Question: 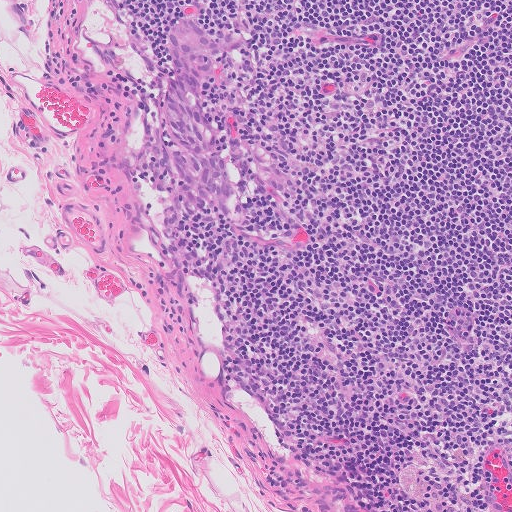
This is a crop of a whole-slide image: an H&E-stained breast-cancer sentinel lymph node section at roughly 10× magnification (the crop spans about 0.51 mm).
About how much of this crop is taken up by metastatic carcinoma?

Choices:
 (A) about 5% or less
 (B) about 50% or more
 (C) none: no tumour is outlined
 (D) about 25% to 45%
 (E) about 10% to 20%

Answer: (A) about 5% or less
About 5% of the field is tumour.
The outlined metastatic tumour's edge, as a closed clockwise path of 12 points: (191, 14), (215, 32), (224, 46), (224, 64), (209, 92), (233, 185), (222, 214), (206, 218), (177, 208), (158, 164), (158, 115), (176, 18).
Question: 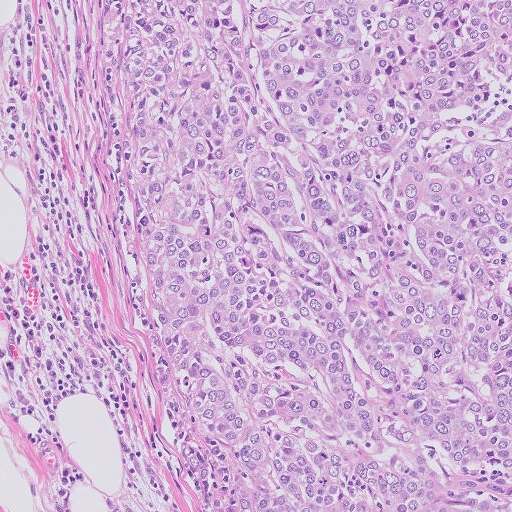
Lymph node section stained with H&E, from a whole-slide image of a breast-cancer sentinel node. Magnification about 10×, about 0.51 mm across the frame.
About how much of this crop is taken up by metastatic carcinoma?

Choices:
 (A) about 5% or less
 (B) about 25% to 45%
 (C) none: no tumour is outlined
 (D) about 50% or more
 (E) about 10% to 20%

Answer: (D) about 50% or more
About 75% of the field is tumour.
The outlined metastatic tumour's edge, as a closed clockwise path of 5 points: (511, 0), (511, 511), (219, 511), (108, 238), (77, 2).
Question: 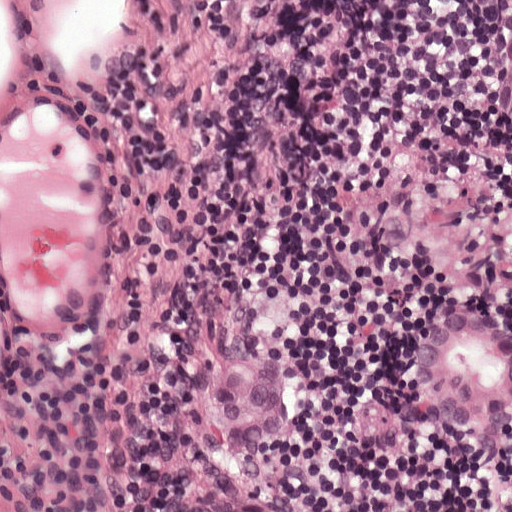
This is a crop of a whole-slide image: an H&E-stained breast-cancer sentinel lymph node section at roughly 20× magnification (the crop spans about 0.25 mm).
About how much of this crop is taken up by metastatic carcinoma?

Choices:
 (A) none: no tumour is outlined
 (B) about 50% or more
 (C) about 25% to 45%
 (D) about 5% or less
 (E) about 10% to 20%

Answer: (C) about 25% to 45%
About 25% of the field is tumour.
Two metastatic tumour regions, each outlined as a closed clockwise path in crop pixels (x, y), largest first: region 1: (432, 268), (511, 274), (511, 511), (178, 511), (127, 449), (122, 334), (228, 276), (234, 403), (337, 470), (449, 495), (400, 383); region 2: (492, 0), (511, 0), (511, 174), (510, 168), (444, 64).
Question: 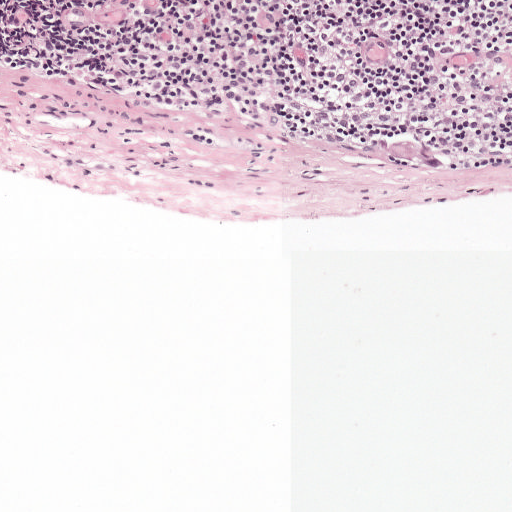
Lymph node section stained with H&E, from a whole-slide image of a breast-cancer sentinel node. Magnification about 10×, about 0.5 mm across the frame.
About how much of this crop is taken up by metastatic carcinoma?

Choices:
 (A) about 5% or less
 (B) about 25% to 45%
 (C) none: no tumour is outlined
 (D) about 10% to 20%
 (E) about 50% or more

Answer: (A) about 5% or less
Under 5% of the field is tumour.
The outlined metastatic tumour's edge, as a closed clockwise path of 12 points: (379, 137), (386, 139), (388, 146), (397, 142), (410, 141), (422, 143), (434, 150), (442, 160), (441, 168), (425, 166), (390, 155), (377, 148).